Question: 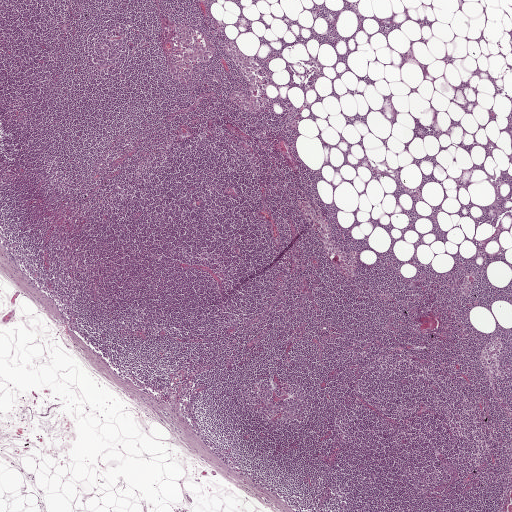
At roughly what magnification is this field shown?

Choices:
 (A) about 5×
 (B) about 2.5×
 (C) about 40×
 (D) about 10×
 (E) about 20×

Answer: (B) about 2.5×
Lymph node section stained with H&E, from a whole-slide image of a breast-cancer sentinel node. Magnification about 2.5×, about 2.0 mm across the frame.